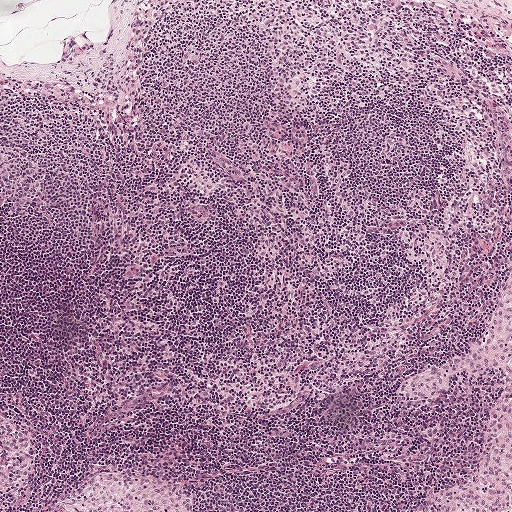
H&E-stained section of a sentinel lymph node (breast cancer), from a whole-slide image, viewed at about 5×: the field is about 1 mm across.